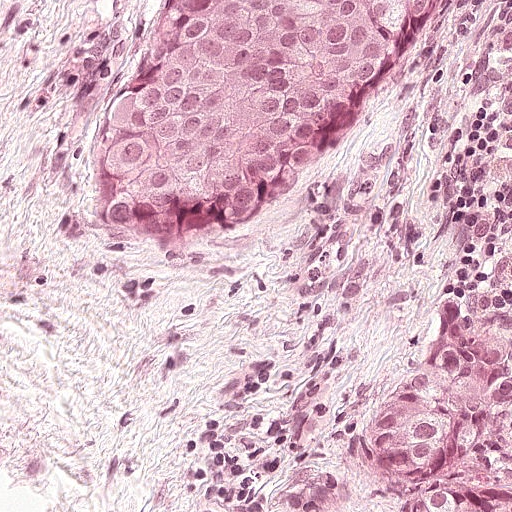
Lymph node section stained with H&E, from a whole-slide image of a breast-cancer sentinel node. Magnification about 20×, about 0.25 mm across the frame.
Metastatic tumour outline, simplified to 9 points and listed clockwise in crop pixels (x, y): (457, 0), (396, 60), (340, 149), (265, 221), (176, 258), (100, 256), (82, 235), (85, 94), (165, 2).
About 25% of this field is tumour.